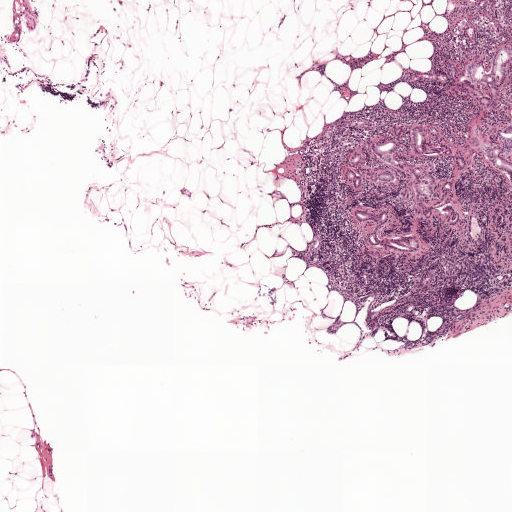
This is a crop of a whole-slide image: an H&E-stained breast-cancer sentinel lymph node section at roughly 2.5× magnification (the crop spans about 2.0 mm).
Question: Where is the metastatic tumour in this field? Give each region's outline as (x, y) pixel points.
Answer: The outlined metastatic tumour's edge, as a closed clockwise path of 24 points: (511, 43), (511, 191), (478, 155), (452, 190), (458, 207), (476, 211), (481, 242), (466, 248), (435, 212), (430, 222), (415, 223), (429, 250), (420, 261), (375, 255), (346, 200), (343, 170), (374, 139), (415, 121), (464, 146), (479, 113), (456, 89), (469, 62), (484, 60), (488, 73).
About 5% of the image area is annotated as tumour.